Image:
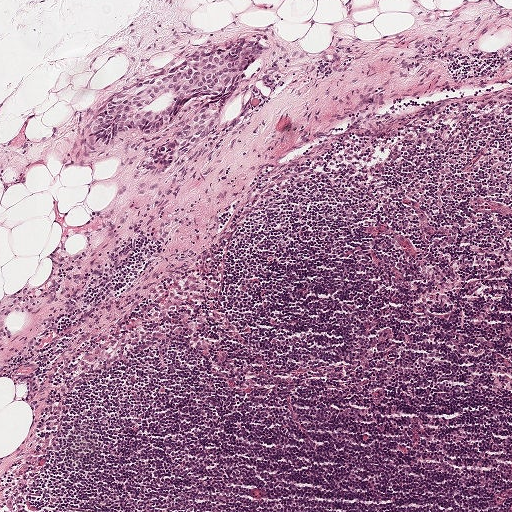
Lymph node section stained with H&E, from a whole-slide image of a breast-cancer sentinel node. Magnification about 5×, about 1 mm across the frame.
Question:
Where is the metastatic tumour in this field?
Answer:
One metastatic tumour region; its boundary, reduced to 20 corners and listed clockwise: (252, 39), (267, 42), (269, 48), (239, 75), (220, 123), (174, 167), (144, 173), (140, 163), (208, 106), (207, 96), (188, 99), (165, 129), (150, 140), (122, 138), (108, 150), (90, 142), (90, 118), (112, 97), (140, 88), (217, 46).
About 5% of this field is tumour.